Image:
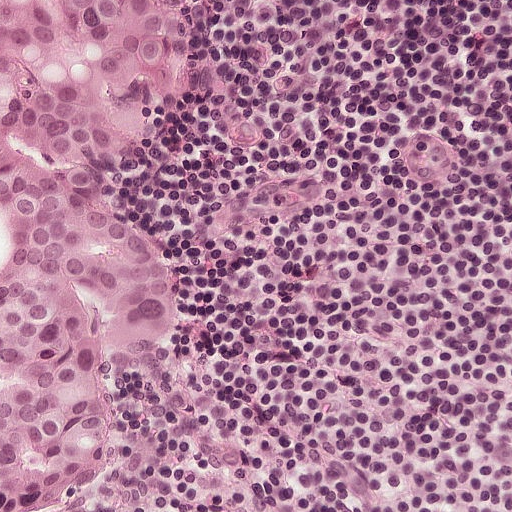
This is a crop of a whole-slide image: an H&E-stained breast-cancer sentinel lymph node section at roughly 20× magnification (the crop spans about 0.25 mm).
Question:
Is any metastatic breast cancer visible in this crop?
Answer:
Yes.
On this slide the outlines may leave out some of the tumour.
Metastatic tumour outline, simplified to 10 points and listed clockwise in crop pixels (x, y): (0, 0), (186, 0), (206, 90), (138, 201), (177, 278), (175, 344), (126, 376), (113, 430), (32, 511), (0, 511).
About 30% of the image area is annotated as tumour.